Question: 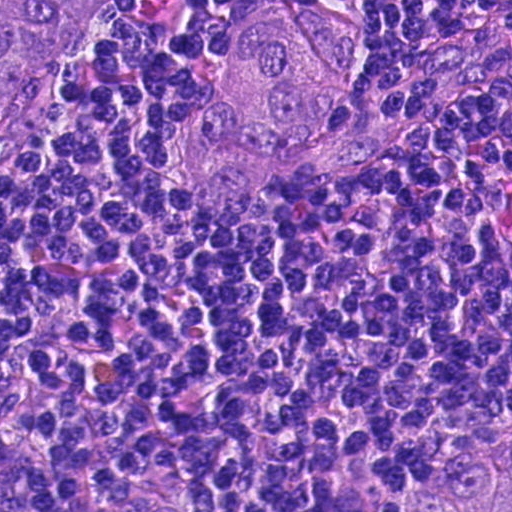
About what magnification does this crop show?

Choices:
 (A) about 5×
 (B) about 2.5×
 (C) about 20×
 (D) about 40×
 (E) about 10×

Answer: (D) about 40×
This is a crop of a whole-slide image: an H&E-stained breast-cancer sentinel lymph node section at roughly 40× magnification (the crop spans about 0.12 mm).
Four metastatic tumour regions, each outlined as a closed clockwise path in crop pixels (x, y), largest first: region 1: (283, 0), (321, 0), (346, 12), (359, 52), (303, 177), (231, 209), (188, 193), (178, 150), (192, 107), (222, 75), (227, 31); region 2: (0, 0), (117, 0), (59, 100), (32, 134), (0, 155); region 3: (511, 423), (511, 511), (394, 511), (406, 487), (437, 452); region 4: (129, 488), (173, 491), (197, 511), (103, 511).
The annotated tumour makes up about 15% of the crop.